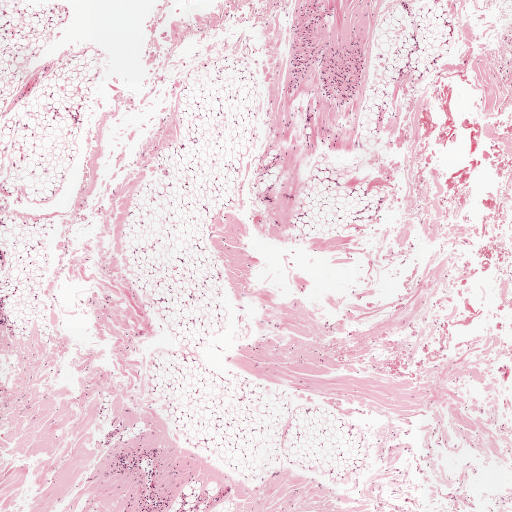
Lymph node section stained with H&E, from a whole-slide image of a breast-cancer sentinel node. Magnification about 2.5×, about 2.0 mm across the frame.